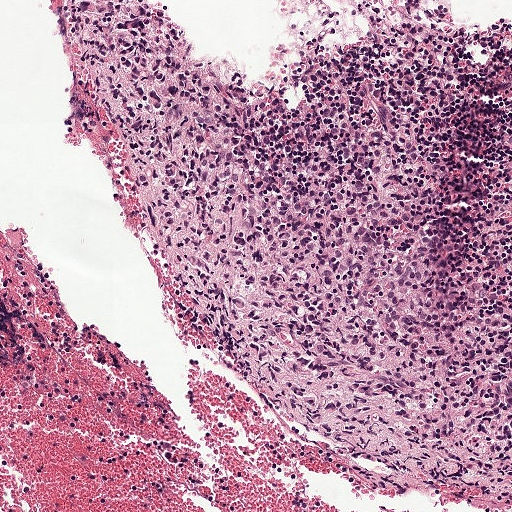
Lymph node section stained with H&E, from a whole-slide image of a breast-cancer sentinel node. Magnification about 10×, about 0.5 mm across the frame.
This field holds annotated metastatic tumour.
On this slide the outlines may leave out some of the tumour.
Tumour region outline (a closed clockwise path, crop pixels): (75, 0), (132, 0), (232, 76), (284, 80), (302, 77), (382, 7), (458, 62), (511, 136), (511, 511), (409, 498), (316, 469), (267, 436), (170, 295), (144, 180).
The annotated tumour makes up about 55% of the crop.